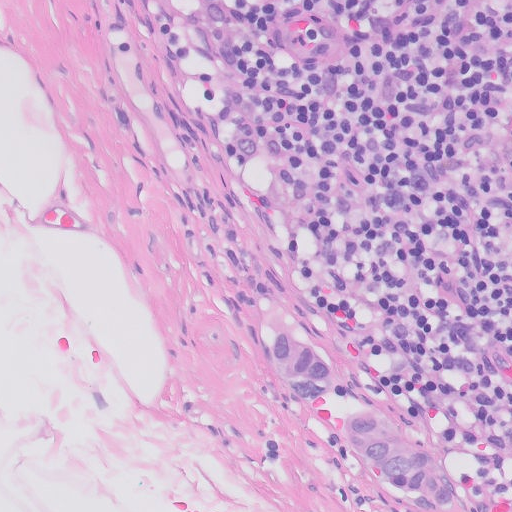
Lymph node section stained with H&E, from a whole-slide image of a breast-cancer sentinel node. Magnification about 20×, about 0.26 mm across the frame.
Outlines of two tumour regions, largest first (closed clockwise paths, crop pixels): region 1: (370, 410), (386, 420), (430, 460), (437, 471), (450, 480), (456, 492), (451, 507), (444, 511), (420, 511), (390, 488), (372, 465), (337, 437), (332, 423), (342, 411); region 2: (283, 324), (297, 338), (313, 345), (326, 355), (334, 367), (334, 382), (329, 394), (316, 400), (302, 401), (281, 383), (267, 356), (264, 342), (269, 328).
The annotated tumour makes up about 5% of the crop.